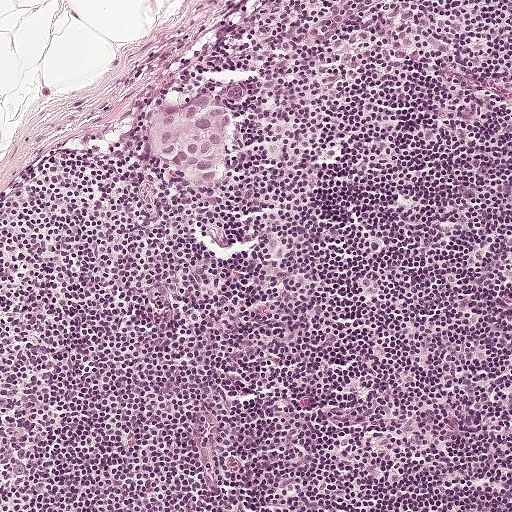
Lymph node section stained with H&E, from a whole-slide image of a breast-cancer sentinel node. Magnification about 10×, about 0.5 mm across the frame.
One metastatic tumour region; its boundary, reduced to 15 corners and listed clockwise: (200, 93), (210, 95), (227, 108), (227, 125), (219, 150), (220, 180), (216, 188), (205, 189), (195, 186), (174, 166), (163, 166), (144, 154), (151, 118), (160, 111), (192, 99).
Under 5% of this field is tumour.